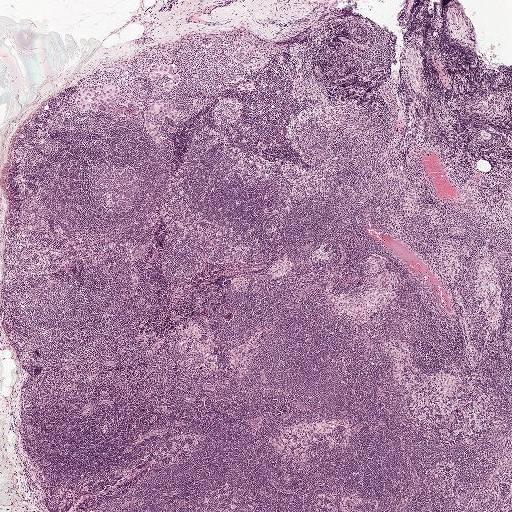
H&E-stained section of a sentinel lymph node (breast cancer), from a whole-slide image, viewed at about 2.5×: the field is about 2.0 mm across.
Boundaries of seven metastatic tumour regions, simplified and listed clockwise, largest first: region 1: (112, 81), (117, 85), (118, 90), (115, 98), (106, 104), (98, 107), (96, 111), (82, 111), (76, 108), (76, 97), (79, 91), (93, 82), (99, 84); region 2: (150, 64), (169, 64), (174, 66), (180, 76), (179, 83), (167, 90), (164, 90), (162, 87), (170, 79), (169, 76), (163, 74), (156, 81), (151, 81), (147, 75); region 3: (170, 100), (171, 107), (176, 109), (177, 112), (177, 117), (171, 119), (160, 114), (155, 116), (149, 115), (148, 111), (150, 107), (157, 101); region 4: (143, 120), (156, 123), (159, 125), (159, 142), (158, 145), (154, 144), (145, 126), (141, 123); region 5: (244, 48), (252, 48), (253, 49), (253, 52), (250, 55), (245, 58), (240, 58), (235, 58), (234, 56), (235, 53); region 6: (251, 79), (252, 82), (253, 87), (252, 88), (248, 89), (243, 89), (239, 88), (238, 85), (240, 83), (245, 83), (248, 82), (249, 80); region 7: (241, 35), (248, 35), (256, 38), (258, 41), (258, 43), (256, 43), (252, 43), (249, 41), (246, 40), (241, 36).
Tumour covers under 5% of the frame.